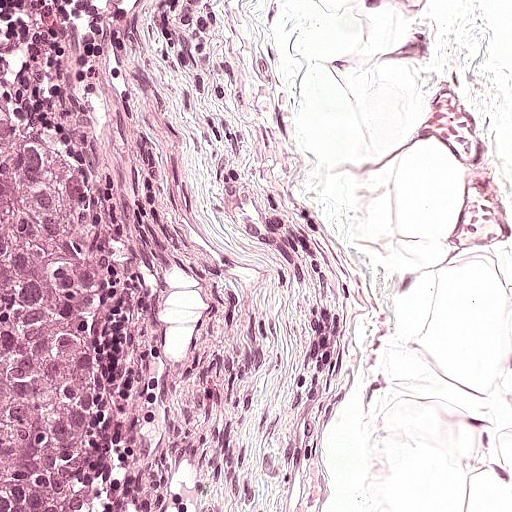
This is a crop of a whole-slide image: an H&E-stained breast-cancer sentinel lymph node section at roughly 20× magnification (the crop spans about 0.25 mm).
Metastatic tumour outline, simplified to 5 points and listed clockwise in crop pixels (x, y): (0, 90), (72, 136), (110, 196), (112, 510), (0, 511).
The annotated tumour makes up about 15% of the crop.